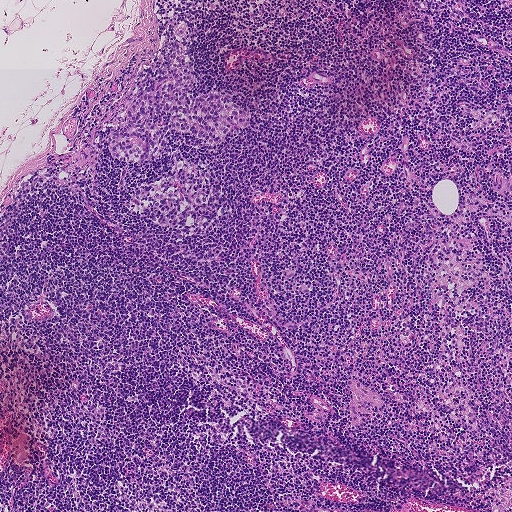
A 0.93-mm field of an H&E-stained sentinel lymph node from a breast-cancer patient (whole-slide image), shown at about 5×.
Question: Does this lymph node field contain metastatic tumour?
Answer: Yes.
Metastatic tumour outline, simplified to 24 points and listed clockwise in crop pixels (x, y): (177, 41), (196, 60), (192, 70), (204, 75), (188, 92), (193, 96), (214, 90), (230, 94), (251, 114), (249, 125), (243, 134), (228, 132), (209, 146), (190, 132), (170, 130), (160, 157), (141, 164), (113, 158), (107, 139), (111, 128), (121, 129), (131, 103), (169, 78), (158, 69).
Tumour covers about 5% of the frame.